Lymph node section stained with H&E, from a whole-slide image of a breast-cancer sentinel node. Magnification about 5×, about 0.93 mm across the frame.
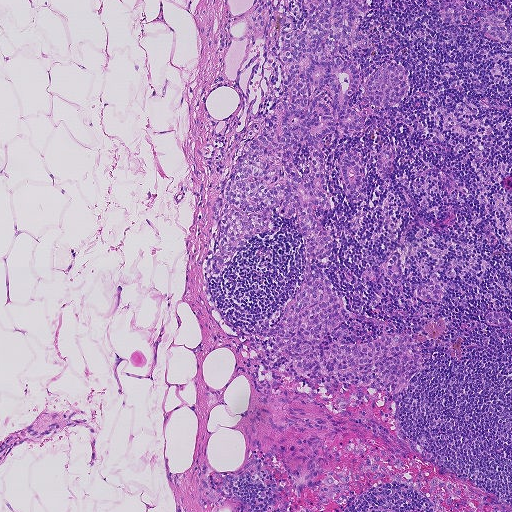
Tumour region outline (a closed clockwise path, crop pixels): (366, 0), (363, 81), (384, 62), (410, 75), (394, 106), (366, 106), (362, 84), (347, 106), (365, 124), (349, 140), (360, 200), (340, 169), (347, 138), (323, 137), (334, 208), (314, 211), (332, 243), (318, 267), (372, 320), (332, 339), (438, 320), (436, 339), (463, 340), (460, 361), (416, 347), (419, 371), (392, 396), (311, 391), (253, 351), (248, 334), (302, 281), (296, 214), (273, 213), (275, 234), (219, 276), (206, 269), (218, 185), (263, 128), (282, 36), (304, 7).
Tumour covers about 15% of the frame.